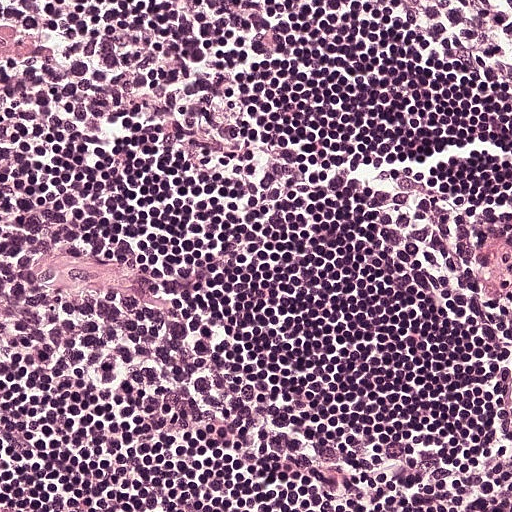
H&E-stained section of a sentinel lymph node (breast cancer), from a whole-slide image, viewed at about 20×: the field is about 0.25 mm across.